Question: 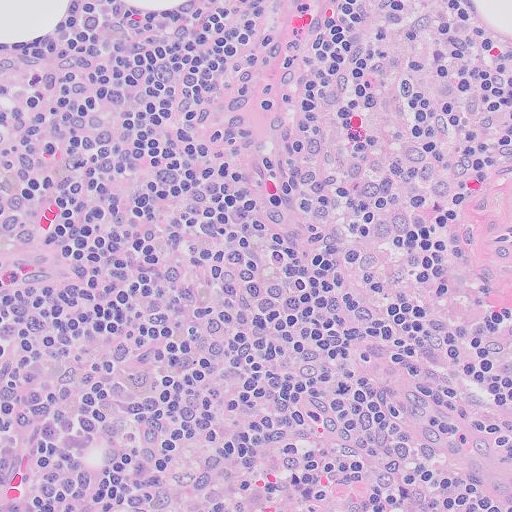
About what magnification does this crop show?

Choices:
 (A) about 20×
 (B) about 40×
 (C) about 2.5×
 (D) about 10×
 (E) about 5×

Answer: (A) about 20×
Lymph node section stained with H&E, from a whole-slide image of a breast-cancer sentinel node. Magnification about 20×, about 0.26 mm across the frame.